Question: 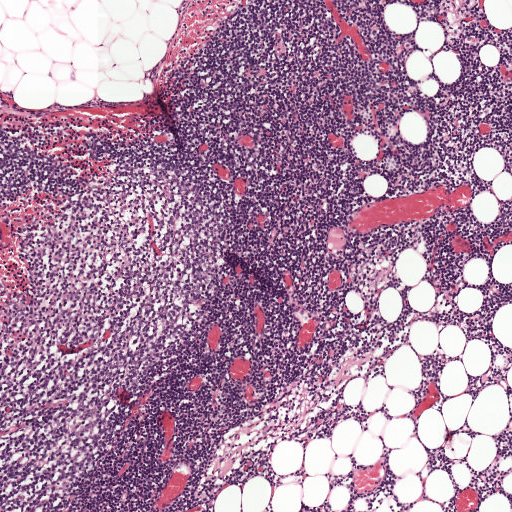
About what magnification does this crop show?

Choices:
 (A) about 2.5×
 (B) about 20×
 (C) about 10×
 (D) about 40×
 (E) about 5×

Answer: (E) about 5×
H&E-stained section of a sentinel lymph node (breast cancer), from a whole-slide image, viewed at about 5×: the field is about 1 mm across.